Lymph node section stained with H&E, from a whole-slide image of a breast-cancer sentinel node. Magnification about 2.5×, about 2.0 mm across the frame.
Image:
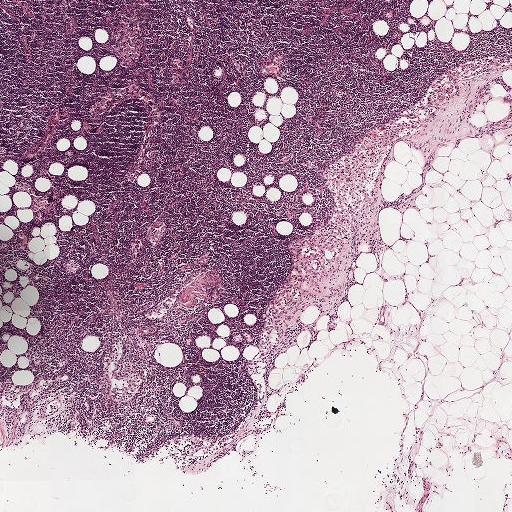
Question:
Is there metastatic carcinoma in this field?
Answer:
No: no metastatic tumour is outlined anywhere in this field.